Image:
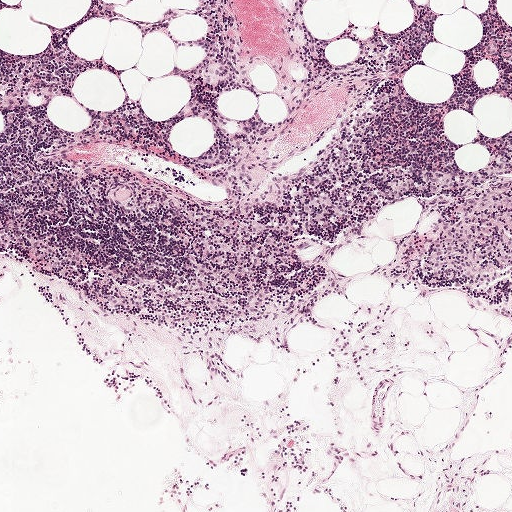
This is a crop of a whole-slide image: an H&E-stained breast-cancer sentinel lymph node section at roughly 5× magnification (the crop spans about 1 mm).
Question:
Is there metastatic carcinoma in this field?
Answer:
No. No metastatic tumour is outlined in this field.